Question: 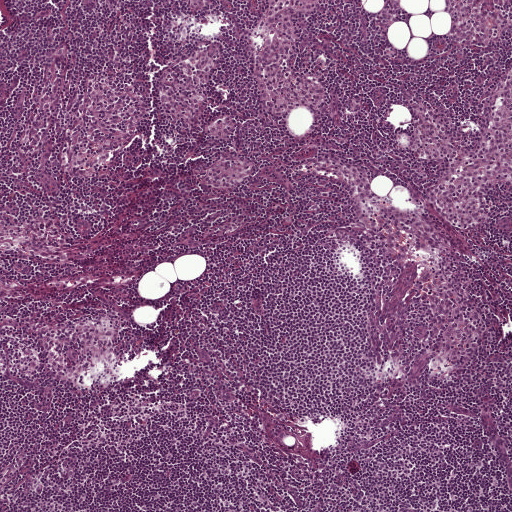
About what magnification does this crop show?

Choices:
 (A) about 10×
 (B) about 20×
 (C) about 5×
 (D) about 40×
 (E) about 2.5×

Answer: (C) about 5×
Lymph node section stained with H&E, from a whole-slide image of a breast-cancer sentinel node. Magnification about 5×, about 1 mm across the frame.